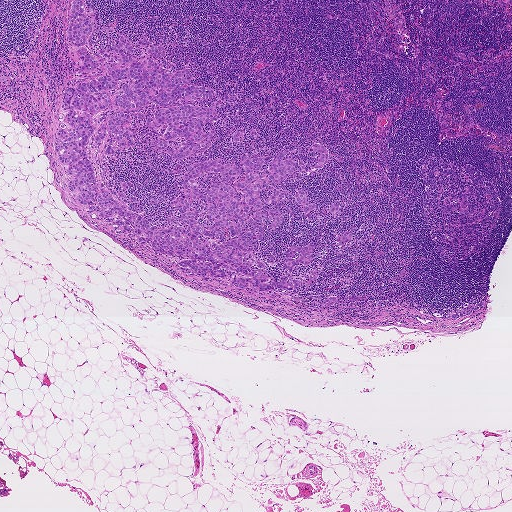
Lymph node section stained with H&E, from a whole-slide image of a breast-cancer sentinel node. Magnification about 2.5×, about 1.9 mm across the frame.
Three metastatic tumour regions, each outlined as a closed clockwise path in crop pixels (x, y), largest first: region 1: (319, 144), (324, 145), (327, 150), (327, 156), (326, 162), (323, 166), (318, 168), (312, 168), (317, 162), (318, 157), (320, 156), (320, 153), (317, 152), (312, 149), (312, 145); region 2: (351, 294), (363, 296), (368, 298), (364, 302), (352, 302), (347, 300), (346, 298), (344, 298), (347, 297); region 3: (345, 232), (347, 234), (351, 232), (352, 232), (352, 238), (348, 241), (342, 244), (336, 244), (342, 234).
One more annotated tumour region covers about 10% of the frame and lies mostly in its top left.
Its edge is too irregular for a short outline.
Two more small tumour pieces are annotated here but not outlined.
About 10% of this field is tumour.